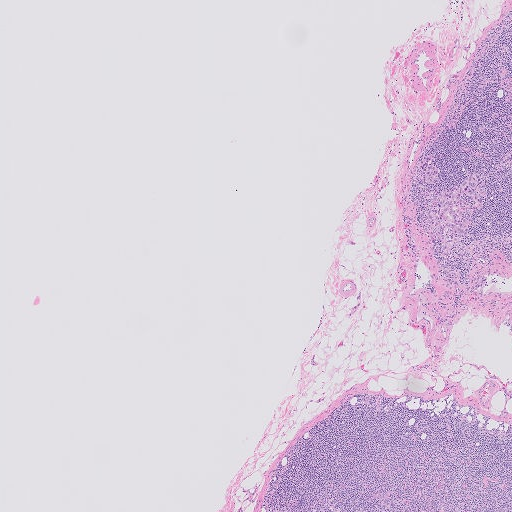
This is a crop of a whole-slide image: an H&E-stained breast-cancer sentinel lymph node section at roughly 2.5× magnification (the crop spans about 2.0 mm).
Question: Which parts of this field are metastatic tumour?
Answer: Outlines of two tumour regions, largest first (closed clockwise paths, crop pixels): region 1: (471, 172), (477, 172), (483, 179), (486, 191), (480, 209), (471, 215), (464, 213), (464, 216), (471, 219), (468, 236), (462, 237), (448, 233), (440, 238), (437, 236), (434, 245), (430, 244), (427, 237), (435, 233), (427, 218), (427, 211), (437, 208), (437, 195), (441, 190), (458, 185); region 2: (430, 154), (435, 156), (432, 162), (438, 166), (438, 173), (431, 184), (424, 182), (419, 177), (415, 164), (420, 158).
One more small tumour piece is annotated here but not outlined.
Under 5% of this field is tumour.